Question: 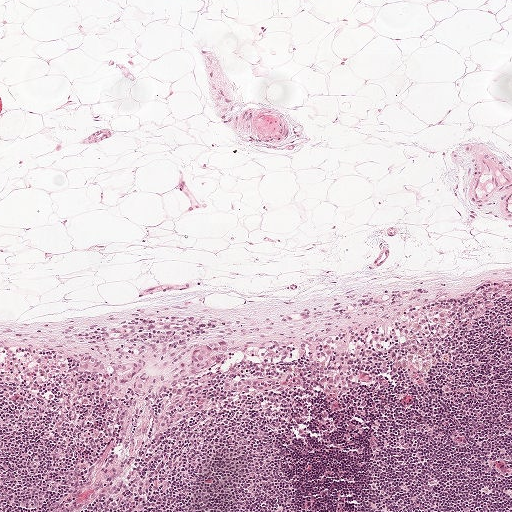
This is a crop of a whole-slide image: an H&E-stained breast-cancer sentinel lymph node section at roughly 5× magnification (the crop spans about 1 mm).
About how much of this crop is taken up by metastatic carcinoma?

Choices:
 (A) about 10% to 20%
 (B) none: no tumour is outlined
 (C) about 5% or less
 (D) about 50% or more
 (E) about 25% to 45%

Answer: (C) about 5% or less
Under 5% of the field is tumour.
Two metastatic tumour regions, each outlined as a closed clockwise path in crop pixels (x, y), largest first: region 1: (222, 342), (227, 343), (231, 354), (223, 364), (193, 377), (184, 387), (168, 393), (165, 392), (176, 369), (189, 361), (193, 353), (209, 344); region 2: (133, 358), (140, 360), (142, 362), (142, 372), (137, 376), (125, 393), (119, 395), (108, 394), (106, 388), (108, 382), (108, 365), (110, 363), (116, 362), (127, 364).
Question: 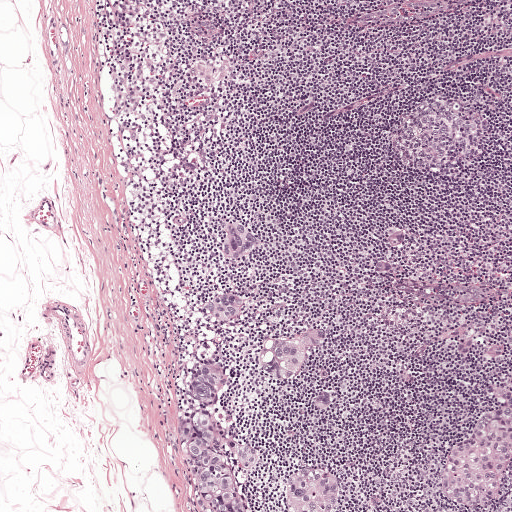
H&E-stained section of a sentinel lymph node (breast cancer), from a whole-slide image, viewed at about 5×: the field is about 1 mm across.
About how much of this crop is taken up by metastatic carcinoma?

Choices:
 (A) about 25% to 45%
 (B) none: no tumour is outlined
 (C) about 5% or less
 (D) about 50% or more
 (E) about 10% to 20%

Answer: (E) about 10% to 20%
Outlines of the eight largest metastatic tumour regions, each a closed clockwise path in crop pixels (x, y), largest first: region 1: (204, 360), (220, 360), (233, 372), (223, 402), (233, 412), (234, 431), (255, 447), (260, 460), (252, 470), (233, 467), (236, 485), (251, 511), (196, 511), (180, 443), (185, 418), (195, 410), (196, 404), (183, 404), (181, 397), (196, 363); region 2: (511, 374), (511, 451), (498, 485), (489, 497), (476, 504), (460, 503), (450, 496), (441, 479), (444, 459), (452, 447), (468, 437), (480, 414), (501, 406), (499, 400), (488, 394), (487, 389); region 3: (314, 325), (330, 327), (329, 339), (325, 344), (313, 348), (308, 352), (293, 376), (282, 381), (267, 379), (256, 360), (255, 352), (263, 337), (277, 334), (291, 335); region 4: (305, 466), (335, 476), (337, 483), (337, 491), (327, 511), (289, 511), (285, 490), (289, 476), (298, 468); region 5: (231, 288), (243, 291), (245, 297), (244, 310), (234, 320), (209, 320), (201, 314), (198, 308), (203, 301), (209, 296), (220, 290); region 6: (233, 220), (262, 239), (263, 246), (260, 252), (246, 259), (234, 259), (222, 252), (219, 247), (221, 241), (227, 225); region 7: (324, 388), (338, 393), (336, 407), (331, 412), (322, 413), (317, 411), (314, 406), (314, 398), (318, 392); region 8: (474, 337), (478, 340), (474, 352), (465, 360), (458, 360), (455, 355), (457, 343), (464, 339).
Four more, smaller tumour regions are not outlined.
About 10% of the field is tumour.
Question: 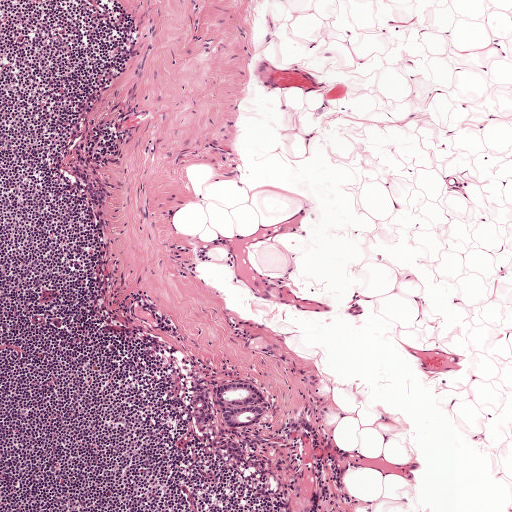
A 1-mm field of an H&E-stained sentinel lymph node from a breast-cancer patient (whole-slide image), shown at about 5×.
About how much of this crop is taken up by metastatic carcinoma?

Choices:
 (A) about 5% or less
 (B) about 10% to 20%
 (C) about 25% to 45%
 (D) about 50% or more
 (E) none: no tumour is outlined

Answer: (A) about 5% or less
Under 5% of the field is tumour.
Boundaries of five metastatic tumour regions, simplified and listed clockwise, largest first: region 1: (244, 380), (259, 387), (266, 394), (271, 404), (268, 414), (262, 423), (252, 427), (230, 429), (225, 428), (219, 419), (213, 388), (223, 383); region 2: (198, 383), (207, 388), (214, 410), (214, 417), (201, 426), (196, 421), (193, 398); region 3: (72, 167), (78, 167), (97, 183), (105, 192), (107, 204), (101, 206), (90, 202), (80, 179), (71, 171); region 4: (216, 438), (227, 442), (225, 444), (236, 444), (241, 448), (243, 458), (242, 462), (235, 461), (226, 453), (223, 446), (225, 445), (218, 447), (213, 446), (212, 441); region 5: (304, 418), (309, 420), (312, 432), (309, 432), (303, 430), (294, 431), (285, 427), (287, 424).
Question: 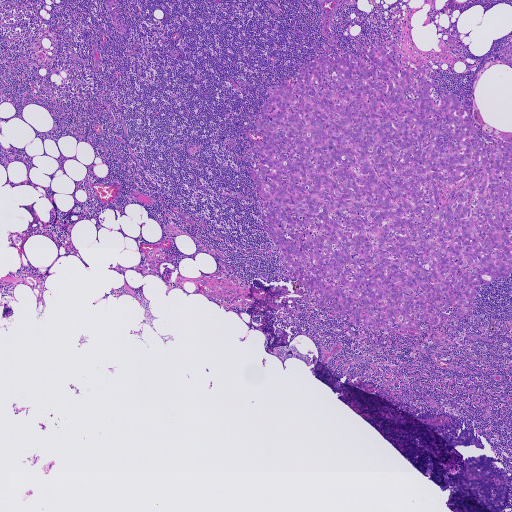
A 1.9-mm field of an H&E-stained sentinel lymph node from a breast-cancer patient (whole-slide image), shown at about 2.5×.
About how much of this crop is taken up by metastatic carcinoma?

Choices:
 (A) none: no tumour is outlined
 (B) about 10% to 20%
 (C) about 5% or less
 (D) about 25% to 45%
 (E) about 50% or more

Answer: (B) about 10% to 20%
About 20% of the field is tumour.
Metastatic tumour outline, simplified to 19 points and listed clockwise in crop pixels (x, y): (376, 47), (419, 89), (427, 81), (436, 104), (453, 94), (485, 147), (511, 142), (508, 277), (475, 286), (470, 315), (450, 305), (418, 332), (319, 307), (264, 228), (250, 173), (262, 164), (263, 107), (321, 56), (376, 69).